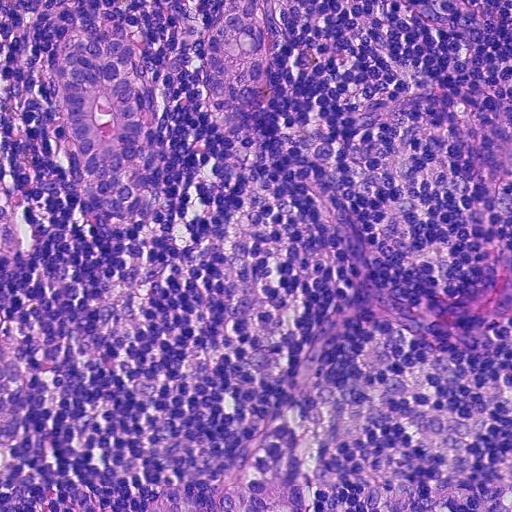
Lymph node section stained with H&E, from a whole-slide image of a breast-cancer sentinel node. Magnification about 20×, about 0.23 mm across the frame.
Three metastatic tumour regions, each outlined as a closed clockwise path in crop pixels (x, y), largest first: region 1: (88, 0), (97, 0), (100, 36), (138, 42), (144, 80), (156, 91), (159, 200), (136, 218), (98, 215), (88, 205), (57, 94), (62, 58), (92, 34); region 2: (0, 326), (25, 351), (27, 390), (27, 428), (18, 464), (2, 481), (0, 481); region 3: (0, 128), (1, 140), (30, 210), (33, 248), (32, 254), (0, 266).
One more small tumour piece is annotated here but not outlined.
About 10% of this field is tumour.